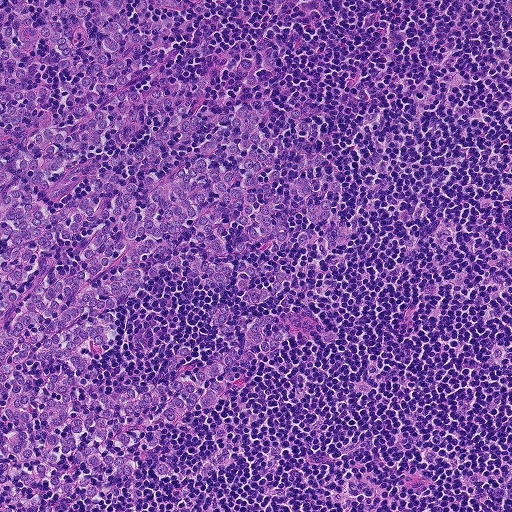
This is a crop of a whole-slide image: an H&E-stained breast-cancer sentinel lymph node section at roughly 10× magnification (the crop spans about 0.46 mm).
Question: Is there metastatic carcinoma in this field?
Answer: Yes.
The outlined metastatic tumour's edge, as a closed clockwise path of 39 points: (0, 0), (182, 0), (146, 8), (138, 89), (244, 50), (259, 88), (226, 70), (195, 132), (112, 168), (141, 193), (266, 103), (268, 176), (306, 158), (306, 104), (322, 168), (274, 186), (334, 172), (352, 241), (227, 227), (248, 250), (218, 260), (280, 264), (278, 292), (175, 270), (110, 312), (92, 372), (142, 382), (186, 343), (190, 370), (235, 343), (217, 304), (338, 338), (146, 430), (168, 474), (73, 466), (98, 497), (35, 486), (53, 506), (0, 511).
The annotated tumour makes up about 40% of the crop.